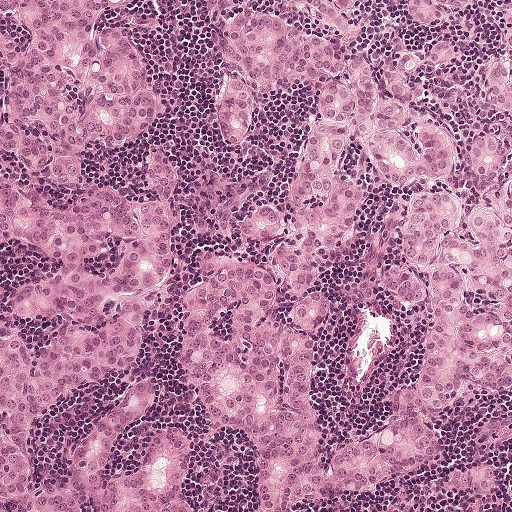
Lymph node section stained with H&E, from a whole-slide image of a breast-cancer sentinel node. Magnification about 10×, about 0.5 mm across the frame.
Boundaries of four metastatic tumour regions, simplified and listed clockwise, largest first: region 1: (239, 0), (333, 46), (281, 2), (366, 0), (378, 60), (454, 40), (424, 98), (465, 158), (511, 0), (511, 385), (456, 385), (435, 457), (369, 491), (249, 511), (251, 446), (172, 359), (196, 249), (270, 256), (197, 233), (196, 179), (289, 202), (320, 88), (228, 145), (208, 38); region 2: (0, 0), (129, 0), (101, 28), (129, 26), (153, 56), (160, 116), (127, 143), (94, 148), (76, 170), (133, 197), (144, 149), (172, 159), (178, 252), (134, 357), (43, 408), (25, 445), (43, 481), (113, 394), (158, 374), (167, 401), (114, 441), (107, 472), (176, 426), (194, 451), (179, 494), (200, 511), (0, 511), (0, 288), (23, 350), (65, 324), (13, 318), (11, 294), (58, 275), (38, 251), (0, 244); region 3: (404, 0), (468, 0), (464, 7), (458, 11), (455, 14), (445, 20), (442, 23), (439, 27), (438, 27), (422, 26), (416, 24), (412, 20), (409, 16), (406, 8); region 4: (511, 403), (511, 443), (489, 443), (475, 447), (473, 444), (473, 432), (478, 424).
Region 1 encloses a non-tumour hole of about 15% of its area.
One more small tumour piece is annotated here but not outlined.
About 65% of the image area is annotated as tumour.